Question: 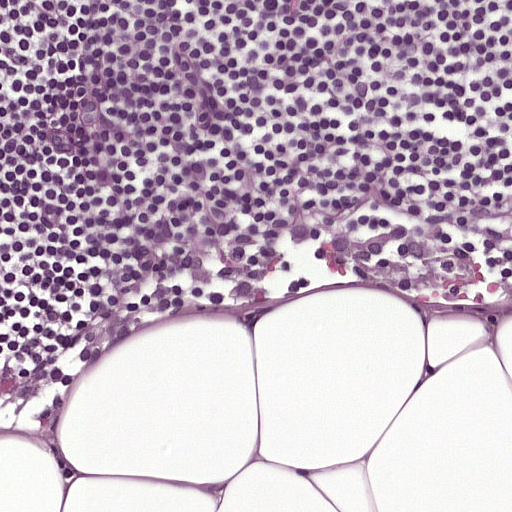
At roughly what magnification is this field shown?

Choices:
 (A) about 10×
 (B) about 2.5×
 (C) about 40×
 (D) about 20×
 (E) about 5×

Answer: (D) about 20×
This is a crop of a whole-slide image: an H&E-stained breast-cancer sentinel lymph node section at roughly 20× magnification (the crop spans about 0.25 mm).